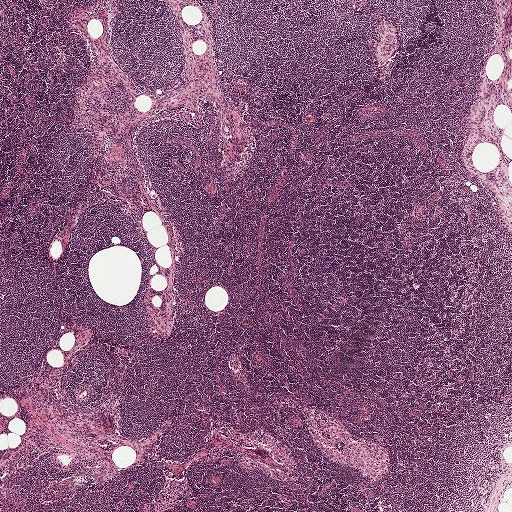
H&E-stained section of a sentinel lymph node (breast cancer), from a whole-slide image, viewed at about 2.5×: the field is about 2.0 mm across.